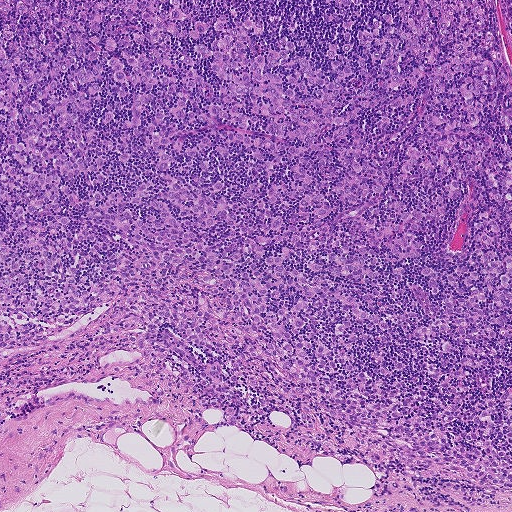
A 0.93-mm field of an H&E-stained sentinel lymph node from a breast-cancer patient (whole-slide image), shown at about 5×.
This field holds annotated metastatic tumour.
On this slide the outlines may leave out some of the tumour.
Tumour region outline (a closed clockwise path, crop pixels): (0, 0), (511, 0), (511, 499), (454, 473), (404, 475), (390, 456), (368, 462), (308, 432), (285, 408), (225, 422), (148, 377), (99, 370), (102, 353), (88, 340), (97, 332), (2, 364).
About 80% of the image area is annotated as tumour.